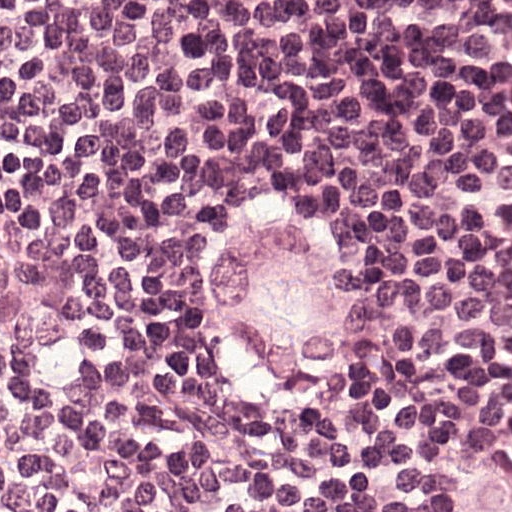
A 0.12-mm field of an H&E-stained sentinel lymph node from a breast-cancer patient (whole-slide image), shown at about 40×.
Three metastatic tumour regions, each outlined as a closed clockwise path in crop pixels (x, y), largest first: region 1: (269, 186), (309, 195), (353, 242), (369, 289), (371, 324), (359, 355), (315, 389), (272, 391), (250, 386), (206, 339), (215, 227), (244, 195); region 2: (0, 259), (5, 265), (37, 279), (40, 288), (40, 329), (19, 351), (19, 356), (10, 365), (0, 367); region 3: (466, 466), (511, 469), (511, 511), (438, 511), (438, 500), (445, 492), (445, 488), (450, 485), (452, 478).
About 10% of the image area is annotated as tumour.